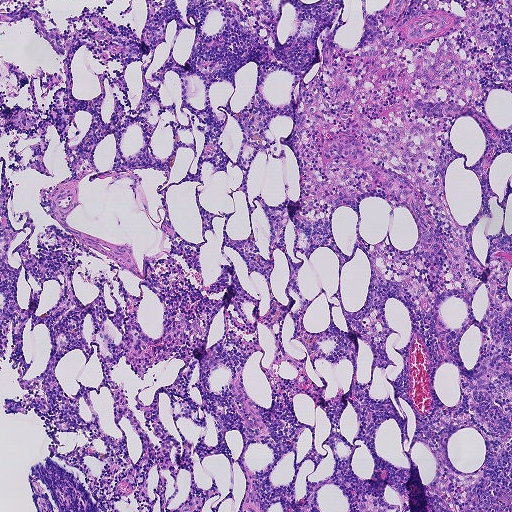
Lymph node section stained with H&E, from a whole-slide image of a breast-cancer sentinel node. Magnification about 5×, about 0.93 mm across the frame.
Question: Is any metastatic breast cancer visible in this crop?
Answer: No, this field holds no outlined metastasis.